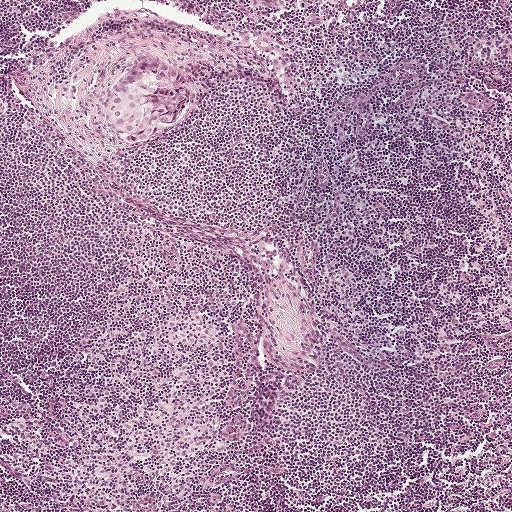
A 1-mm field of an H&E-stained sentinel lymph node from a breast-cancer patient (whole-slide image), shown at about 5×.
One metastatic tumour region; its boundary, reduced to 15 corners and listed clockwise: (150, 58), (155, 60), (185, 79), (189, 91), (189, 108), (188, 114), (176, 128), (165, 129), (142, 146), (135, 146), (124, 143), (116, 136), (111, 119), (110, 104), (130, 69).
Tumour covers under 5% of the frame.